Question: 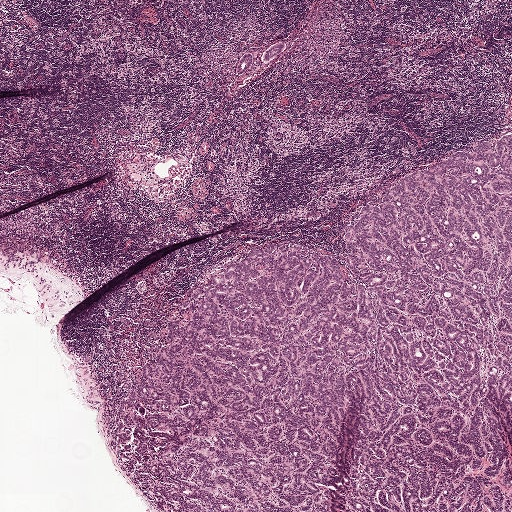
H&E-stained section of a sentinel lymph node (breast cancer), from a whole-slide image, viewed at about 2.5×: the field is about 2.0 mm across.
Estimate the proportion of this field that is metastatic tumour.

Choices:
 (A) about 10% to 20%
 (B) about 5% or less
 (C) about 25% to 45%
 (D) about 50% or more
 (E) none: no tumour is outlined

Answer: (C) about 25% to 45%
About 40% of the field is tumour.
Outlines of three tumour regions, largest first (closed clockwise paths, crop pixels): region 1: (511, 130), (511, 426), (496, 411), (511, 458), (511, 511), (157, 511), (131, 481), (113, 428), (123, 383), (142, 377), (192, 286), (265, 241), (301, 239), (342, 257), (342, 229), (387, 185); region 2: (244, 51), (246, 51), (250, 51), (252, 52), (254, 59), (254, 64), (242, 72), (239, 72), (236, 72), (235, 69), (235, 64), (236, 60); region 3: (281, 38), (284, 39), (285, 45), (283, 50), (268, 60), (262, 60), (262, 52), (266, 47).